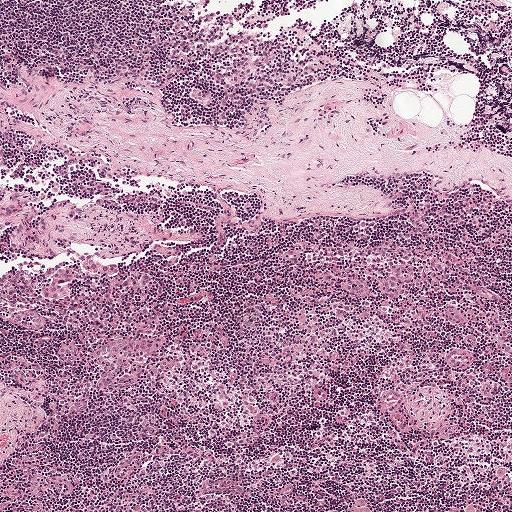
H&E-stained section of a sentinel lymph node (breast cancer), from a whole-slide image, viewed at about 5×: the field is about 1 mm across.
Boundaries of two metastatic tumour regions, simplified and listed clockwise, largest first: region 1: (64, 264), (71, 265), (73, 269), (73, 278), (68, 282), (68, 285), (73, 287), (73, 291), (62, 302), (47, 302), (40, 296), (41, 287), (46, 282), (51, 280), (52, 274), (56, 269); region 2: (86, 256), (101, 262), (113, 262), (120, 267), (119, 271), (115, 274), (107, 276), (92, 275), (79, 264).
Tumour covers under 5% of the frame.